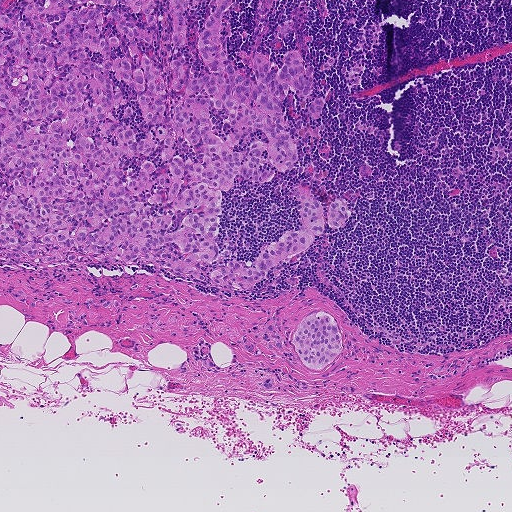
H&E-stained section of a sentinel lymph node (breast cancer), from a whole-slide image, viewed at about 5×: the field is about 0.93 mm across.
This field holds annotated metastatic tumour.
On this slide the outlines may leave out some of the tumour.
Boundaries of two metastatic tumour regions, simplified and listed clockwise, largest first: region 1: (0, 0), (186, 0), (190, 78), (211, 2), (235, 0), (240, 72), (256, 85), (240, 54), (313, 64), (283, 109), (300, 158), (222, 192), (202, 266), (248, 265), (300, 228), (300, 185), (349, 220), (254, 286), (5, 259); region 2: (314, 312), (322, 312), (330, 314), (339, 327), (342, 350), (332, 362), (319, 371), (311, 370), (304, 366), (293, 346), (292, 338), (299, 323), (305, 317).
The annotated tumour makes up about 30% of the crop.